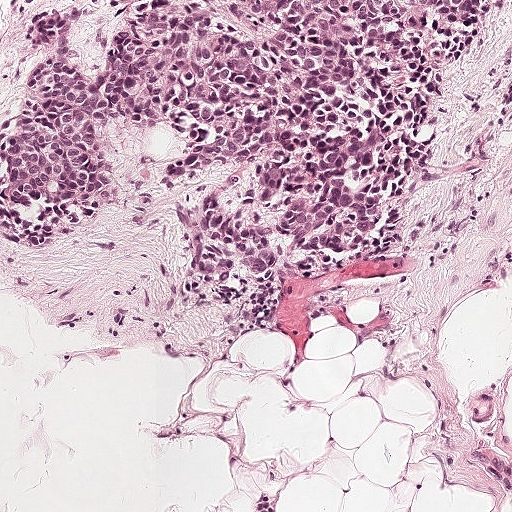
Lymph node section stained with H&E, from a whole-slide image of a breast-cancer sentinel node. Magnification about 10×, about 0.5 mm across the frame.
Metastatic tumour outline, simplified to 23 points and listed clockwise in crop pixels (x, y): (76, 0), (74, 44), (102, 67), (133, 0), (502, 0), (440, 78), (418, 192), (392, 225), (289, 250), (259, 280), (208, 280), (180, 224), (233, 172), (159, 185), (184, 144), (109, 116), (127, 160), (113, 200), (46, 244), (12, 234), (0, 133), (37, 48), (28, 13).
Tumour covers about 35% of the frame.